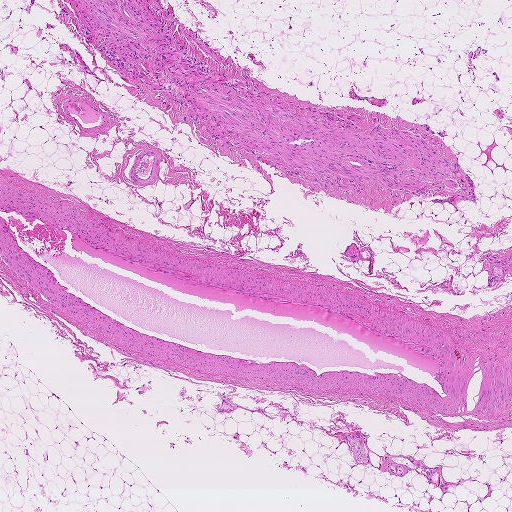
This is a crop of a whole-slide image: an H&E-stained breast-cancer sentinel lymph node section at roughly 2.5× magnification (the crop spans about 1.9 mm).
Question: Does this lymph node field contain metastatic tumour?
Answer: No: no metastatic tumour is outlined anywhere in this field.